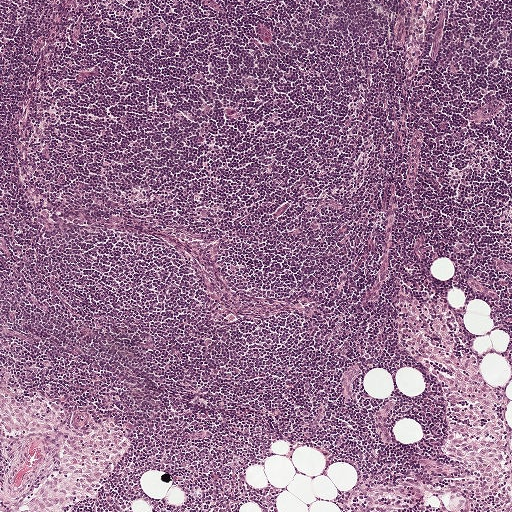
Lymph node section stained with H&E, from a whole-slide image of a breast-cancer sentinel node. Magnification about 5×, about 1 mm across the frame.